Question: 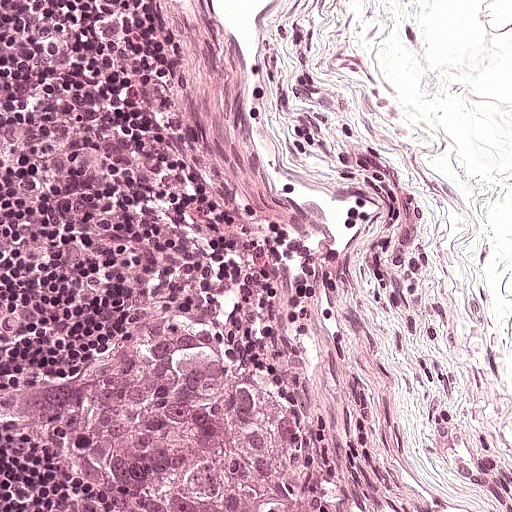
A 0.25-mm field of an H&E-stained sentinel lymph node from a breast-cancer patient (whole-slide image), shown at about 20×.
Estimate the proportion of this field that is metastatic tumour.

Choices:
 (A) about 10% to 20%
 (B) about 25% to 45%
 (C) about 5% or less
 (D) none: no tumour is outlined
 (E) about 50% or more

Answer: (A) about 10% to 20%
About 15% of the field is tumour.
The outlined metastatic tumour's edge, as a closed clockwise path of 11 points: (146, 324), (204, 327), (295, 388), (323, 444), (318, 511), (142, 511), (110, 480), (2, 416), (2, 384), (72, 362), (108, 336).